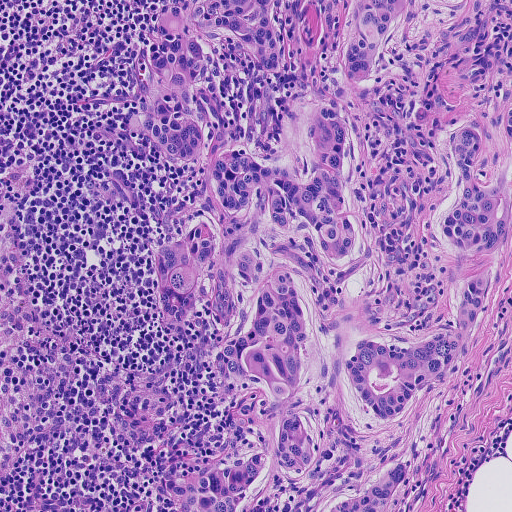
Lymph node section stained with H&E, from a whole-slide image of a breast-cancer sentinel node. Magnification about 10×, about 0.46 mm across the frame.
Question: Where is the metastatic tumour in this field? Give each region's outline as (x, y) pixel points.
Answer: Outlines of two tumour regions, largest first (closed clockwise paths, crop pixels): region 1: (281, 0), (332, 97), (341, 21), (511, 0), (492, 302), (398, 418), (353, 420), (336, 388), (299, 482), (192, 511), (188, 471), (272, 432), (212, 353), (252, 288), (218, 262), (182, 314), (156, 283), (202, 160), (135, 122), (156, 18); region 2: (408, 460), (408, 480), (397, 492), (390, 511), (324, 511), (335, 498), (354, 488), (388, 463).
The annotated tumour makes up about 50% of the crop.